Lymph node section stained with H&E, from a whole-slide image of a breast-cancer sentinel node. Magnification about 20×, about 0.25 mm across the frame.
Image:
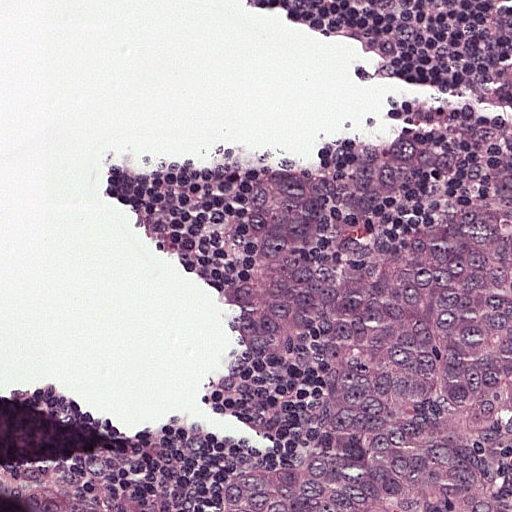
Question:
Where is the metastatic tumour in this field?
Answer:
The outlined metastatic tumour's edge, as a closed clockwise path of 8 points: (450, 126), (511, 157), (511, 511), (0, 511), (0, 456), (161, 425), (208, 262), (282, 168).
About 50% of this field is tumour.